Image:
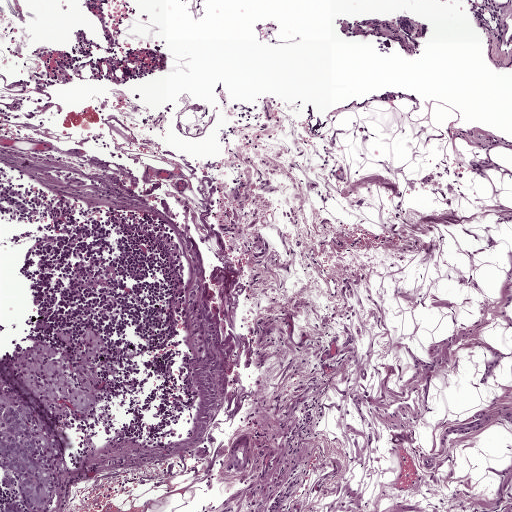
H&E-stained section of a sentinel lymph node (breast cancer), from a whole-slide image, viewed at about 5×: the field is about 1 mm across.
Question:
Which parts of this field are metastatic tumour? Answer with the outline of each region, in pixels.
Answer:
Boundaries of three metastatic tumour regions, simplified and listed clockwise, largest first: region 1: (77, 322), (90, 324), (109, 343), (111, 354), (99, 412), (88, 418), (72, 414), (58, 495), (49, 511), (29, 511), (16, 491), (4, 489), (0, 482), (0, 355); region 2: (66, 173), (84, 175), (93, 182), (83, 188), (61, 183); region 3: (11, 502), (18, 505), (23, 511), (4, 511), (4, 504).
About 5% of the image area is annotated as tumour.